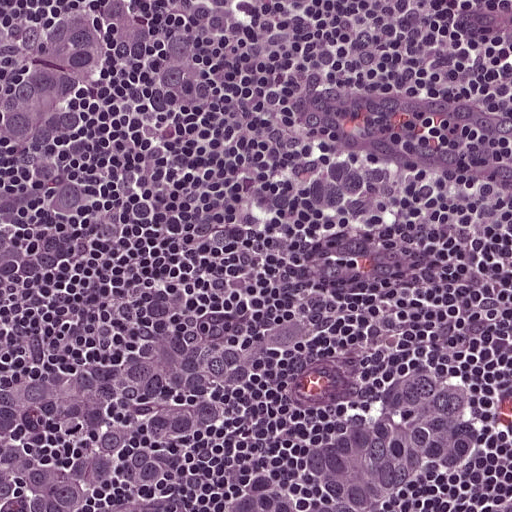
This is a crop of a whole-slide image: an H&E-stained breast-cancer sentinel lymph node section at roughly 20× magnification (the crop spans about 0.25 mm).
Question: Where is the metastatic tumour in this field?
Answer: The outlined metastatic tumour's edge, as a closed clockwise path of 22 points: (0, 0), (135, 0), (204, 46), (246, 101), (370, 157), (376, 190), (310, 210), (143, 175), (70, 327), (102, 344), (234, 304), (336, 296), (366, 310), (262, 396), (229, 454), (262, 466), (326, 444), (432, 360), (486, 397), (472, 500), (511, 511), (0, 511).
About 55% of the image area is annotated as tumour.